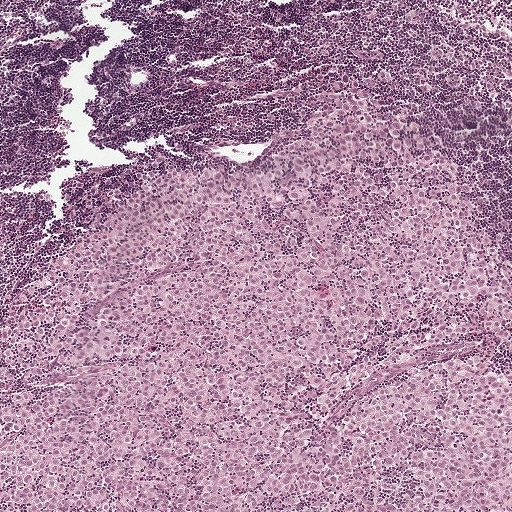
This is a crop of a whole-slide image: an H&E-stained breast-cancer sentinel lymph node section at roughly 5× magnification (the crop spans about 1 mm).
This field holds annotated metastatic tumour.
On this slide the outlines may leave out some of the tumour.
Tumour region outline (a closed clockwise path, crop pixels): (354, 72), (380, 89), (378, 112), (425, 130), (451, 155), (511, 254), (511, 511), (0, 511), (0, 320), (79, 228), (91, 190), (160, 164), (197, 173), (242, 165), (311, 98).
The annotated tumour makes up about 65% of the crop.